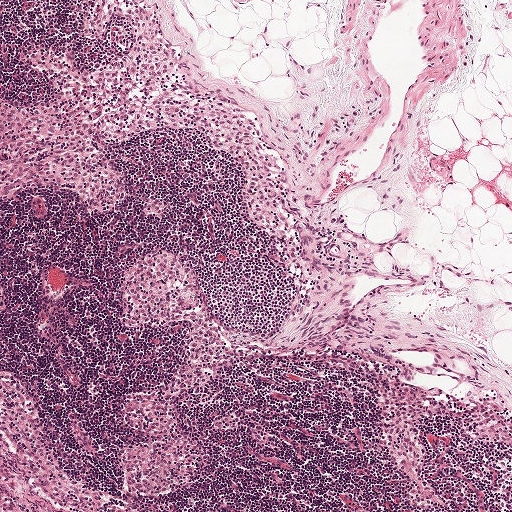
Lymph node section stained with H&E, from a whole-slide image of a breast-cancer sentinel node. Magnification about 5×, about 1 mm across the frame.
Question: Is there metastatic carcinoma in this field?
Answer: No: no metastatic tumour is outlined anywhere in this field.